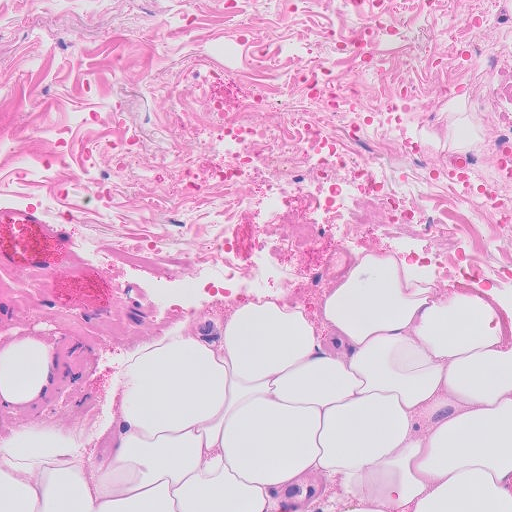
Lymph node section stained with H&E, from a whole-slide image of a breast-cancer sentinel node. Magnification about 20×, about 0.26 mm across the frame.